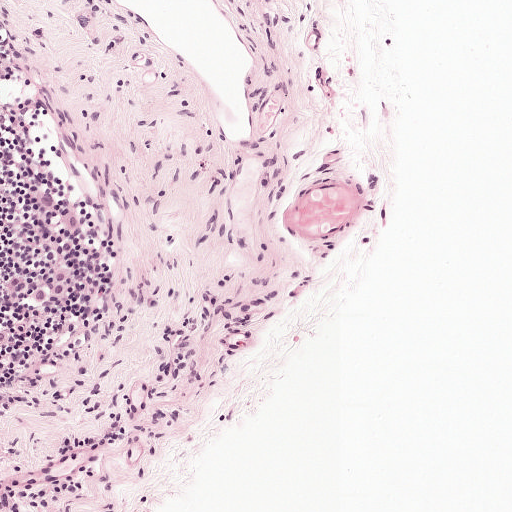
A 0.5-mm field of an H&E-stained sentinel lymph node from a breast-cancer patient (whole-slide image), shown at about 10×.